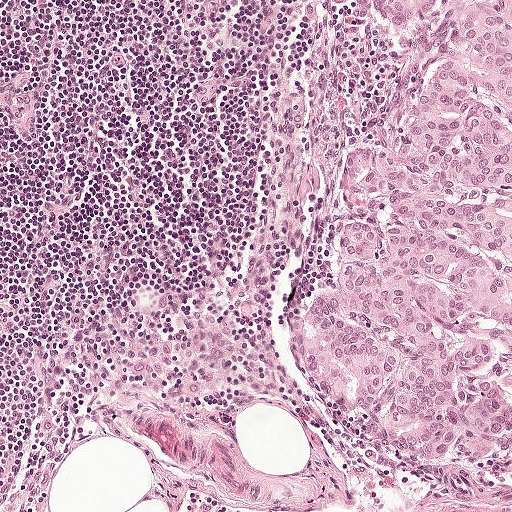
A 0.5-mm field of an H&E-stained sentinel lymph node from a breast-cancer patient (whole-slide image), shown at about 10×.
The outlined metastatic tumour's edge, as a closed clockwise path of 12 points: (511, 0), (511, 480), (422, 475), (338, 423), (298, 374), (293, 340), (335, 280), (343, 246), (348, 156), (410, 59), (401, 31), (329, 1).
The annotated tumour makes up about 30% of the crop.